Question: 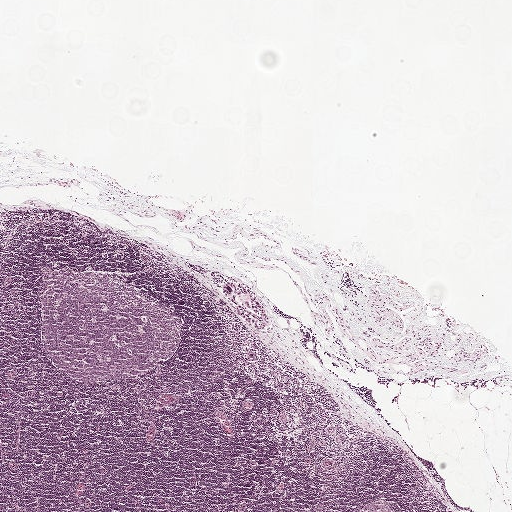
This is a crop of a whole-slide image: an H&E-stained breast-cancer sentinel lymph node section at roughly 2.5× magnification (the crop spans about 2.0 mm).
Estimate the proportion of this field that is metastatic tumour.

Choices:
 (A) about 25% to 45%
 (B) about 5% or less
 (C) none: no tumour is outlined
 (D) about 10% to 20%
 (E) about 50% or more

Answer: (B) about 5% or less
Under 5% of the field is tumour.
The outlined metastatic tumour's edge, as a closed clockwise path of 12 points: (226, 281), (246, 287), (264, 306), (269, 321), (268, 329), (264, 331), (253, 329), (246, 323), (239, 316), (234, 305), (229, 301), (222, 288).
Question: 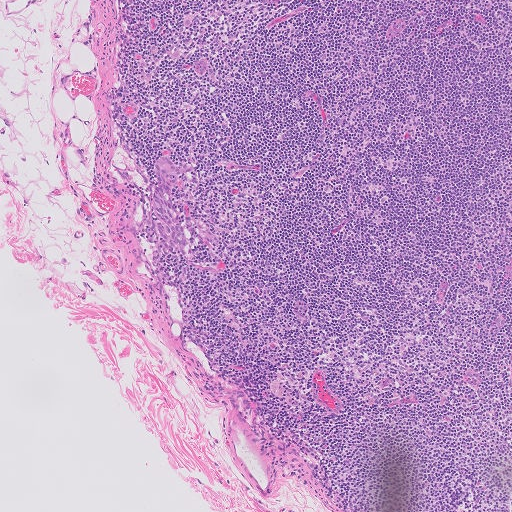
This is a crop of a whole-slide image: an H&E-stained breast-cancer sentinel lymph node section at roughly 5× magnification (the crop spans about 1.0 mm).
Estimate the proportion of this field that is metastatic tumour.

Choices:
 (A) about 5% or less
 (B) about 25% to 45%
 (C) about 10% to 20%
 (D) none: no tumour is outlined
 (E) about 50% or more

Answer: (A) about 5% or less
Under 5% of the field is tumour.
The outlined metastatic tumour's edge, as a closed clockwise path of 12 points: (166, 154), (178, 163), (182, 170), (183, 179), (175, 193), (187, 239), (182, 254), (174, 256), (159, 251), (149, 229), (150, 204), (158, 156).
Question: 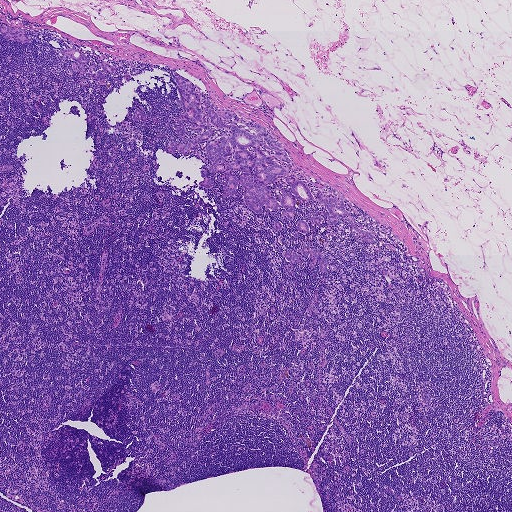
Lymph node section stained with H&E, from a whole-slide image of a breast-cancer sentinel node. Magnification about 2.5×, about 1.9 mm across the frame.
Estimate the proportion of this field that is metastatic tumour.

Choices:
 (A) none: no tumour is outlined
 (B) about 25% to 45%
 (C) about 10% to 20%
 (D) about 50% or more
 (E) about 5% or less

Answer: (E) about 5% or less
Seven metastatic tumour regions, each outlined as a closed clockwise path in crop pixels (x, y), largest first: region 1: (174, 73), (197, 87), (200, 101), (232, 112), (248, 126), (260, 125), (280, 141), (288, 161), (259, 146), (286, 169), (267, 185), (276, 210), (264, 204), (261, 214), (251, 210), (239, 183), (237, 196), (226, 198), (226, 172), (207, 172), (212, 186), (200, 185), (200, 169), (211, 164), (204, 156), (206, 141), (186, 156), (165, 149), (182, 140), (174, 128), (181, 126), (179, 112), (184, 114); region 2: (287, 177), (294, 177), (303, 181), (312, 197), (312, 200), (304, 202), (294, 197), (295, 208), (294, 219), (291, 220), (282, 215), (281, 211), (288, 209), (282, 208), (280, 200), (282, 193), (280, 188), (288, 191), (290, 186), (284, 179); region 3: (320, 190), (328, 191), (334, 196), (341, 197), (347, 214), (346, 217), (336, 216), (336, 224), (330, 225), (323, 214), (324, 211), (327, 211), (316, 200), (315, 197), (317, 192); region 4: (69, 47), (78, 50), (88, 58), (84, 66), (86, 70), (93, 74), (102, 69), (100, 63), (104, 61), (114, 67), (114, 71), (110, 72), (107, 70), (103, 71), (104, 79), (100, 80), (92, 79), (86, 74), (74, 71), (72, 63), (73, 60), (61, 55), (59, 52); region 5: (305, 245), (310, 249), (314, 248), (317, 250), (327, 262), (326, 270), (323, 272), (320, 272), (316, 258), (313, 255), (311, 258), (306, 257), (300, 252), (298, 253), (300, 259), (298, 262), (295, 264), (292, 264), (285, 259), (284, 256), (284, 252), (290, 249), (296, 251), (300, 250); region 6: (0, 26), (21, 29), (31, 42), (23, 43), (7, 40), (1, 34); region 7: (137, 108), (145, 113), (146, 117), (146, 121), (142, 121), (139, 119), (134, 121), (132, 117), (132, 113).
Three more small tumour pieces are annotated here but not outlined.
About 5% of the field is tumour.
Question: 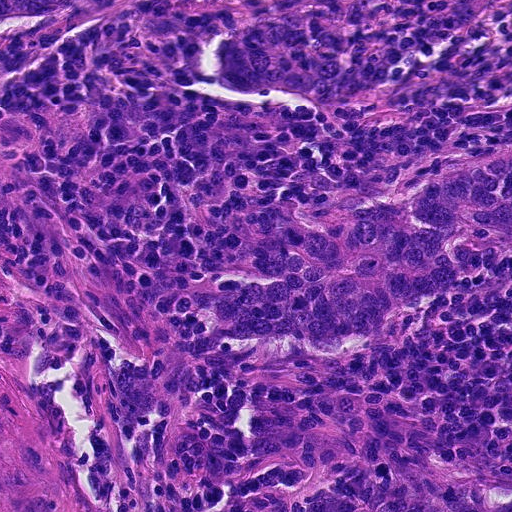
H&E-stained section of a sentinel lymph node (breast cancer), from a whole-slide image, viewed at about 20×: the field is about 0.23 mm across.
Estimate the proportion of this field that is metastatic tumour.

Choices:
 (A) none: no tumour is outlined
 (B) about 25% to 45%
 (C) about 5% or less
 (D) about 10% to 20%
 (E) about 50% or more

Answer: (E) about 50% or more
About 95% of the field is tumour.
The outlined metastatic tumour's edge, as a closed clockwise path of 14 points: (0, 0), (498, 0), (498, 19), (472, 44), (480, 78), (458, 140), (511, 133), (511, 281), (438, 312), (354, 376), (399, 388), (511, 460), (511, 511), (0, 511).